H&E-stained section of a sentinel lymph node (breast cancer), from a whole-slide image, viewed at about 5×: the field is about 0.93 mm across.
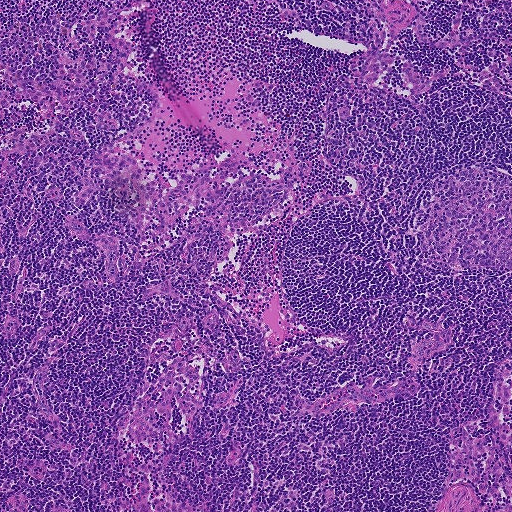
Question: Is any metastatic breast cancer visible in this crop?
Answer: No: no metastatic tumour is outlined anywhere in this field.